Question: 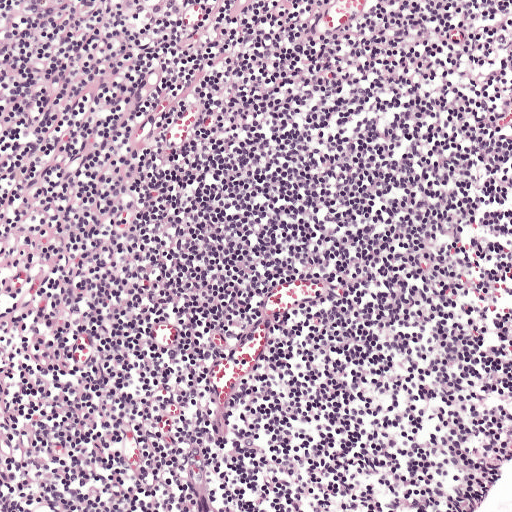
About what magnification does this crop show?

Choices:
 (A) about 40×
 (B) about 10×
 (C) about 2.5×
 (D) about 20×
 (E) about 5×

Answer: (B) about 10×
H&E-stained section of a sentinel lymph node (breast cancer), from a whole-slide image, viewed at about 10×: the field is about 0.5 mm across.